H&E-stained section of a sentinel lymph node (breast cancer), from a whole-slide image, viewed at about 2.5×: the field is about 1.9 mm across.
Question: 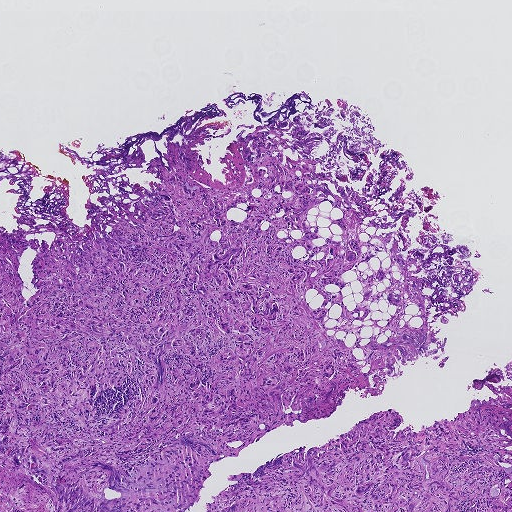
Estimate the proportion of this field that is metastatic tumour.

Choices:
 (A) about 25% to 45%
 (B) none: no tumour is outlined
 (C) about 10% to 20%
 (D) about 5% or less
 (E) about 50% or more

Answer: (E) about 50% or more
About 50% of the field is tumour.
Boundaries of two metastatic tumour regions, simplified and listed clockwise, largest first: region 1: (270, 131), (281, 163), (331, 173), (309, 183), (346, 239), (401, 254), (449, 356), (396, 358), (381, 393), (348, 390), (330, 416), (217, 460), (185, 510), (53, 511), (0, 465), (0, 230), (49, 249), (54, 231), (36, 226), (62, 213), (79, 240), (147, 191), (235, 190), (244, 137); region 2: (470, 407), (484, 411), (502, 435), (495, 458), (511, 481), (511, 511), (206, 511), (212, 495), (237, 482), (227, 475), (252, 473), (278, 454), (306, 446), (304, 456), (390, 408), (403, 420), (393, 430), (394, 436), (397, 430), (409, 426), (417, 432), (422, 424), (451, 420).